Question: 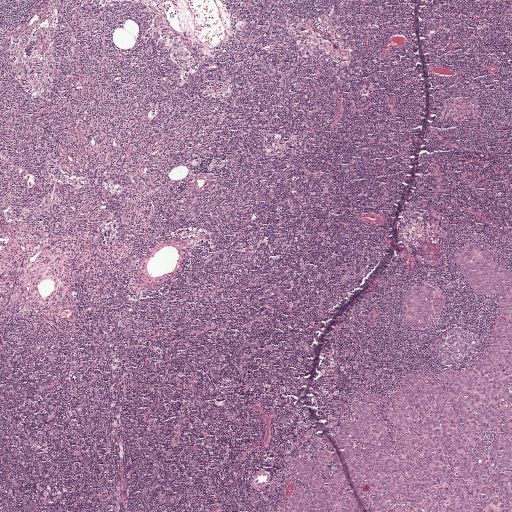
About what magnification does this crop show?

Choices:
 (A) about 20×
 (B) about 2.5×
 (C) about 5×
 (D) about 10×
 (E) about 40×

Answer: (B) about 2.5×
Lymph node section stained with H&E, from a whole-slide image of a breast-cancer sentinel node. Magnification about 2.5×, about 2.0 mm across the frame.
Four metastatic tumour regions, each outlined as a closed clockwise path in crop pixels (x, y), largest first: region 1: (490, 245), (511, 274), (511, 511), (283, 511), (296, 485), (290, 452), (306, 433), (312, 431), (325, 449), (360, 392), (389, 394), (407, 371), (466, 369), (486, 354), (498, 299), (481, 297), (465, 284), (453, 259), (456, 249); region 2: (421, 283), (435, 286), (440, 289), (444, 300), (443, 311), (438, 321), (420, 330), (410, 328), (405, 324), (401, 313), (401, 302), (406, 291); region 3: (266, 470), (271, 472), (272, 481), (266, 495), (260, 495), (252, 489), (249, 479), (255, 471); region 4: (424, 240), (429, 242), (431, 244), (430, 252), (438, 258), (440, 261), (439, 263), (425, 260), (422, 251), (422, 242).
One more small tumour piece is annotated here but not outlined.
About 10% of this field is tumour.